Lymph node section stained with H&E, from a whole-slide image of a breast-cancer sentinel node. Magnification about 40×, about 0.12 mm across the frame.
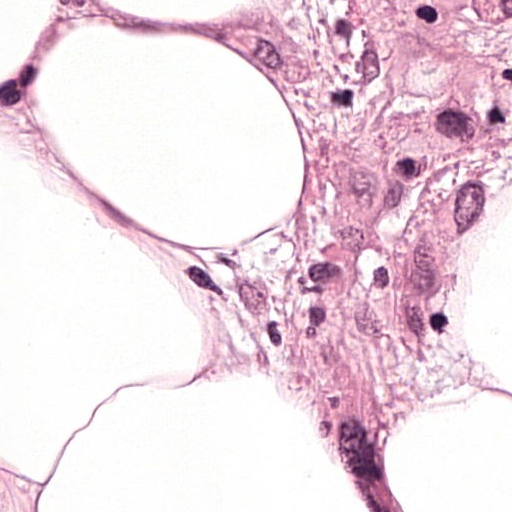
Metastatic tumour outline, simplified to 11 points and listed clockwise in crop pixels (x, y): (511, 0), (511, 317), (375, 410), (204, 455), (175, 422), (170, 348), (118, 211), (135, 211), (170, 154), (221, 57), (232, 6).
The annotated tumour makes up about 55% of the crop.